Image:
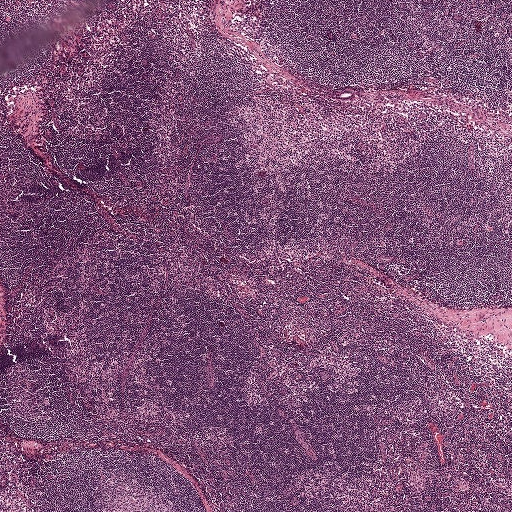
A 2.0-mm field of an H&E-stained sentinel lymph node from a breast-cancer patient (whole-slide image), shown at about 2.5×.
Question:
Describe where the metastatic carcinoma lies in this crop.
Answer:
Metastatic tumour outline, simplified to 11 points and listed clockwise in crop pixels (x, y): (344, 90), (354, 91), (355, 93), (355, 100), (353, 101), (346, 101), (333, 100), (331, 99), (329, 96), (329, 94), (331, 92).
The annotated tumour makes up under 5% of the crop.

Image:
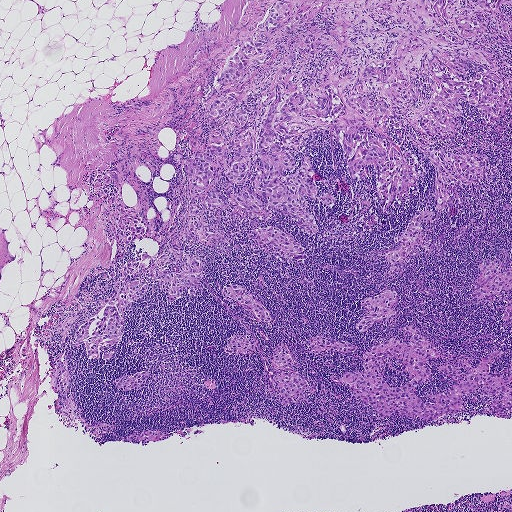
Lymph node section stained with H&E, from a whole-slide image of a breast-cancer sentinel node. Magnification about 2.5×, about 1.9 mm across the frame.
Question:
Describe where the metastatic carcinoma lies in this crop.
Answer:
Outlines of eight tumour regions, largest first (closed clockwise paths, crop pixels): region 1: (408, 324), (440, 356), (424, 363), (431, 371), (413, 389), (422, 401), (436, 402), (426, 397), (463, 379), (444, 377), (440, 365), (465, 374), (499, 348), (489, 360), (489, 372), (503, 378), (509, 372), (509, 409), (492, 407), (501, 392), (482, 394), (483, 382), (464, 393), (460, 412), (430, 420), (381, 416), (356, 398), (353, 385), (341, 377), (366, 371), (362, 357), (373, 346), (393, 337), (407, 341), (412, 334), (401, 326); region 2: (64, 349), (61, 359), (65, 361), (70, 375), (71, 394), (81, 413), (88, 421), (99, 420), (114, 424), (115, 427), (113, 431), (103, 434), (89, 433), (83, 428), (75, 416), (61, 405), (58, 394), (52, 384), (52, 377), (55, 370), (51, 365), (50, 361), (61, 351); region 3: (279, 345), (286, 348), (291, 358), (283, 367), (304, 377), (308, 384), (302, 394), (311, 402), (300, 401), (299, 404), (295, 404), (293, 400), (286, 404), (282, 404), (281, 396), (273, 383), (274, 376), (279, 368), (272, 365), (271, 356); region 4: (385, 289), (393, 290), (396, 292), (396, 301), (391, 308), (395, 314), (394, 318), (391, 321), (374, 324), (364, 332), (359, 332), (356, 330), (356, 326), (359, 318), (367, 311), (366, 308), (359, 303), (361, 299), (378, 294); region 5: (494, 262), (504, 264), (499, 273), (511, 269), (511, 287), (489, 300), (478, 299), (475, 292), (479, 284), (477, 280), (480, 273), (479, 266); region 6: (228, 284), (239, 284), (258, 298), (268, 310), (272, 318), (272, 321), (269, 322), (262, 321), (238, 301), (225, 299), (222, 288); region 7: (315, 336), (323, 336), (356, 346), (355, 351), (351, 352), (344, 353), (334, 348), (331, 355), (313, 352), (308, 346), (308, 342); region 8: (236, 334), (247, 334), (255, 345), (253, 352), (242, 355), (226, 353), (223, 351), (224, 347), (232, 335).
One more annotated tumour region covers about 25% of the frame and lies mostly in its top half.
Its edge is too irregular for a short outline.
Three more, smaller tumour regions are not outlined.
About 30% of the image area is annotated as tumour.

Image:
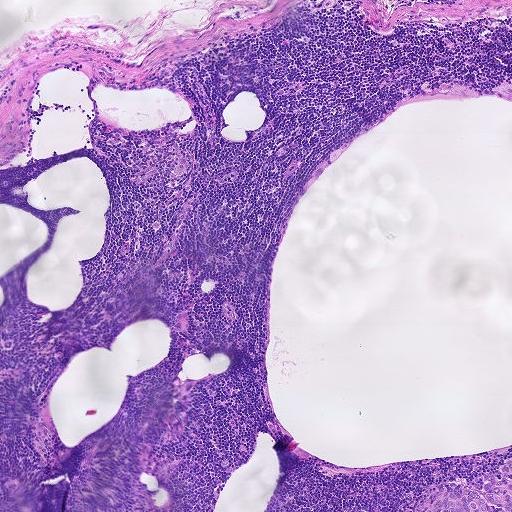
Lymph node section stained with H&E, from a whole-slide image of a breast-cancer sentinel node. Magnification about 5×, about 0.93 mm across the frame.
Question:
Describe where the metastatic carcinoma lies in this crop.
Answer:
Metastatic tumour outline, simplified to 10 points and listed clockwise in crop pixels (x, y): (511, 459), (511, 511), (411, 511), (437, 486), (459, 482), (483, 493), (484, 483), (492, 476), (502, 474), (503, 463).
Under 5% of the image area is annotated as tumour.

Image:
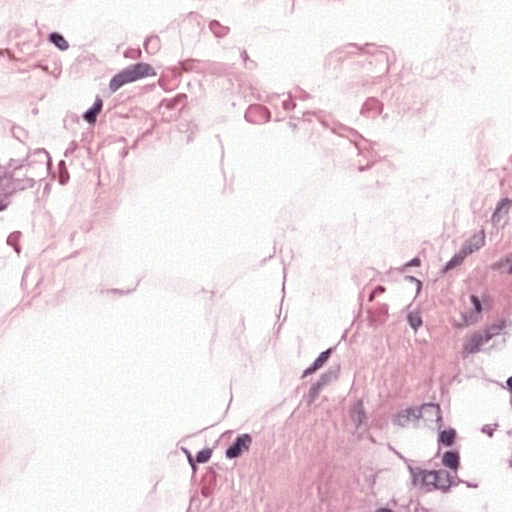
This is a crop of a whole-slide image: an H&E-stained breast-cancer sentinel lymph node section at roughly 40× magnification (the crop spans about 0.12 mm).
Question:
Describe where the metastatic carcinoma lies in this crop.
Answer:
Metastatic tumour outline, simplified to 3 points and listed clockwise in crop pixels (x, y): (0, 162), (53, 172), (0, 240).
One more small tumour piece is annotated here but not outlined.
The annotated tumour makes up under 5% of the crop.